Question: 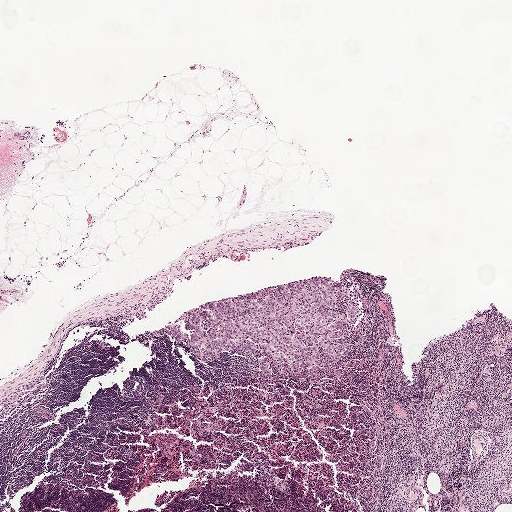
Lymph node section stained with H&E, from a whole-slide image of a breast-cancer sentinel node. Magnification about 2.5×, about 2.0 mm across the frame.
About how much of this crop is taken up by metastatic carcinoma?

Choices:
 (A) about 25% to 45%
 (B) about 50% or more
 (C) none: no tumour is outlined
 (D) about 10% to 20%
 (E) about 5% or less

Answer: (E) about 5% or less
Outlines of three tumour regions, largest first (closed clockwise paths, crop pixels): region 1: (323, 278), (350, 289), (339, 306), (341, 314), (355, 306), (359, 315), (339, 340), (354, 345), (351, 352), (316, 372), (295, 374), (281, 373), (270, 353), (260, 348), (221, 349), (212, 363), (198, 358), (170, 327), (192, 335), (187, 318), (199, 306); region 2: (261, 356), (268, 357), (271, 372), (270, 378), (264, 378), (259, 374), (256, 368), (258, 361); region 3: (43, 376), (46, 378), (46, 380), (43, 382), (37, 382), (36, 384), (37, 385), (39, 385), (46, 384), (47, 385), (47, 388), (45, 390), (42, 390), (35, 387), (31, 390), (28, 390), (24, 389), (24, 384).
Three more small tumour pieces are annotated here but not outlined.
About 5% of the field is tumour.